Question: 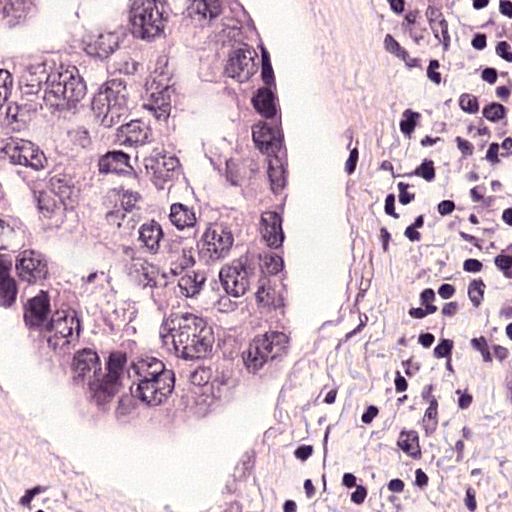
Which magnification is this H&E lymph node field most likely shown at?

Choices:
 (A) about 2.5×
 (B) about 40×
 (C) about 5×
 (D) about 20×
 (E) about 10×

Answer: (B) about 40×
This is a crop of a whole-slide image: an H&E-stained breast-cancer sentinel lymph node section at roughly 40× magnification (the crop spans about 0.12 mm).
This field holds annotated metastatic tumour.
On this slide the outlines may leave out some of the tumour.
The outlined metastatic tumour's edge, as a closed clockwise path of 10 points: (0, 0), (232, 0), (268, 58), (291, 136), (299, 308), (268, 372), (209, 407), (91, 395), (41, 363), (4, 308).
About 40% of the image area is annotated as tumour.